A 1.9-mm field of an H&E-stained sentinel lymph node from a breast-cancer patient (whole-slide image), shown at about 2.5×.
Image:
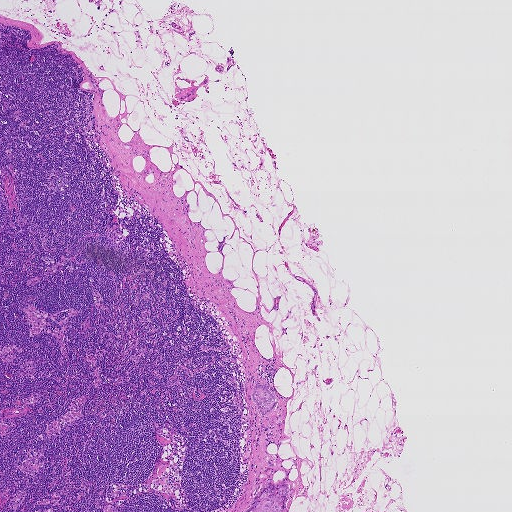
Question:
Does this lymph node field contain metastatic tumour?
Answer:
Yes.
Boundaries of two metastatic tumour regions, simplified and listed clockwise, largest first: region 1: (269, 475), (274, 483), (283, 482), (288, 485), (288, 492), (282, 511), (245, 511), (251, 505), (252, 499); region 2: (257, 384), (269, 387), (276, 398), (276, 405), (273, 410), (268, 414), (261, 414), (250, 397), (254, 386).
Under 5% of the image area is annotated as tumour.